Question: 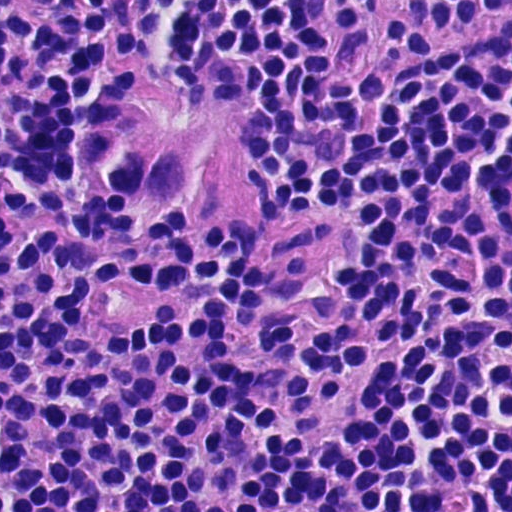
Which magnification is this H&E lymph node field most likely shown at?

Choices:
 (A) about 2.5×
 (B) about 20×
 (C) about 10×
 (D) about 40×
 (E) about 5×

Answer: (D) about 40×
Lymph node section stained with H&E, from a whole-slide image of a breast-cancer sentinel node. Magnification about 40×, about 0.12 mm across the frame.
Tumour region outline (a closed clockwise path, crop pixels): (111, 72), (180, 95), (231, 136), (217, 208), (148, 227), (91, 195), (76, 131).
The annotated tumour makes up about 5% of the crop.